Lymph node section stained with H&E, from a whole-slide image of a breast-cancer sentinel node. Magnification about 20×, about 0.25 mm across the frame.
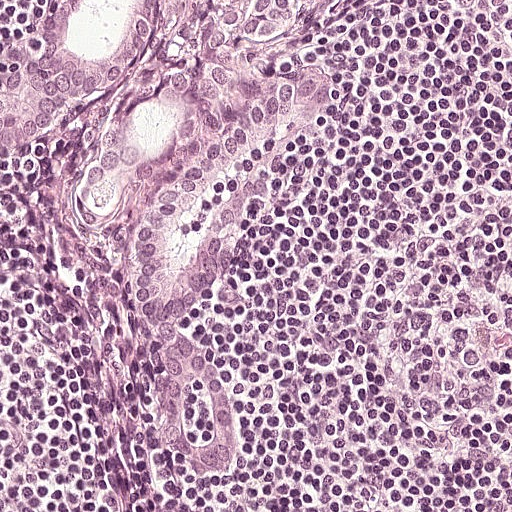
Four metastatic tumour regions, each outlined as a closed clockwise path in crop pixels (x, y), largest first: region 1: (317, 64), (335, 66), (343, 79), (338, 103), (310, 119), (234, 236), (196, 318), (175, 332), (158, 332), (124, 290), (124, 252), (132, 227), (160, 174), (252, 96); region 2: (200, 0), (322, 0), (320, 11), (304, 27), (272, 43), (250, 45), (234, 82), (210, 102), (164, 172), (130, 192), (106, 220), (84, 221), (72, 214), (69, 193), (98, 137), (114, 116), (132, 106), (146, 74), (162, 62), (172, 32); region 3: (58, 0), (154, 0), (126, 102), (90, 130), (0, 164), (0, 79), (36, 52); region 4: (190, 329), (210, 348), (240, 395), (243, 422), (241, 454), (237, 470), (230, 475), (221, 480), (206, 480), (172, 462), (154, 416), (154, 374), (170, 336).
Region 4 encloses a non-tumour hole of about 20% of its area.
About 25% of this field is tumour.